A 0.5-mm field of an H&E-stained sentinel lymph node from a breast-cancer patient (whole-slide image), shown at about 10×.
Image:
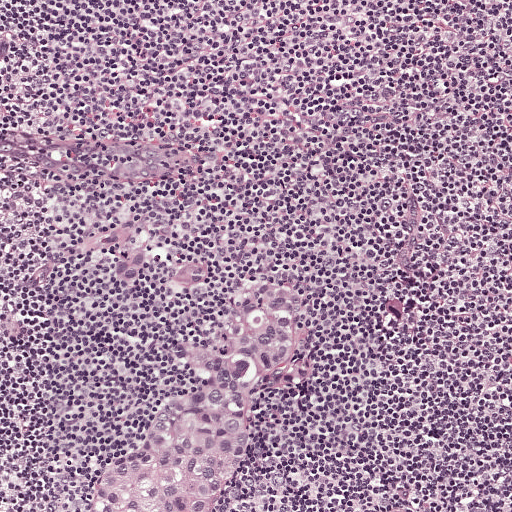
Question:
Describe where the metastatic carcinoma lies in this crop.
Answer:
Boundaries of four metastatic tumour regions, simplified and listed clockwise, largest first: region 1: (243, 280), (291, 287), (307, 306), (309, 357), (300, 380), (251, 396), (241, 452), (206, 511), (84, 511), (94, 478), (136, 447), (159, 402), (202, 384), (199, 374), (175, 362), (174, 350), (221, 327), (232, 286); region 2: (148, 248), (157, 253), (155, 266), (149, 276), (141, 288), (130, 294), (117, 294), (110, 283), (110, 272), (114, 259), (128, 250); region 3: (188, 260), (200, 262), (208, 268), (206, 280), (190, 286), (172, 282), (174, 273); region 4: (6, 30), (18, 45), (8, 72), (0, 75), (0, 33).
About 10% of this field is tumour.